Lymph node section stained with H&E, from a whole-slide image of a breast-cancer sentinel node. Magnification about 2.5×, about 2.0 mm across the frame.
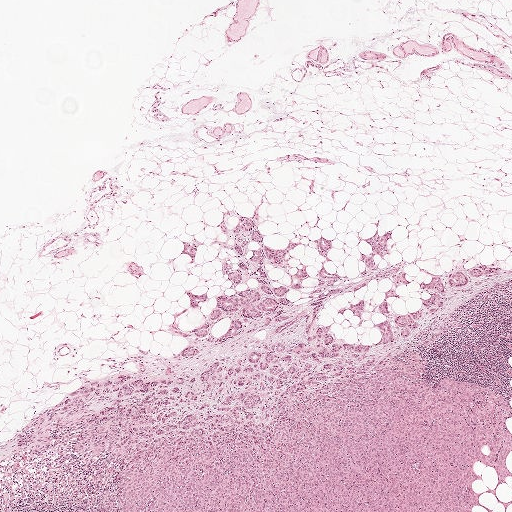
Outlines of three tumour regions, largest first (closed clockwise paths, crop pixels): region 1: (245, 213), (298, 241), (307, 277), (265, 264), (294, 303), (312, 295), (320, 235), (349, 283), (392, 230), (372, 257), (403, 260), (400, 314), (425, 270), (498, 265), (386, 344), (383, 314), (337, 310), (362, 300), (379, 311), (388, 277), (316, 318), (362, 360), (414, 352), (506, 398), (504, 511), (478, 460), (472, 485), (494, 511), (123, 511), (117, 460), (73, 455), (56, 402), (183, 372), (216, 295), (258, 284), (222, 274); region 2: (186, 290), (193, 293), (200, 293), (206, 291), (208, 297), (205, 300), (200, 301), (200, 302), (202, 303), (198, 307), (191, 307), (189, 300), (187, 295), (185, 294); region 3: (185, 240), (195, 243), (196, 249), (195, 254), (192, 258), (186, 254), (181, 254), (183, 249), (182, 241).
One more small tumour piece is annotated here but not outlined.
About 30% of the image area is annotated as tumour.